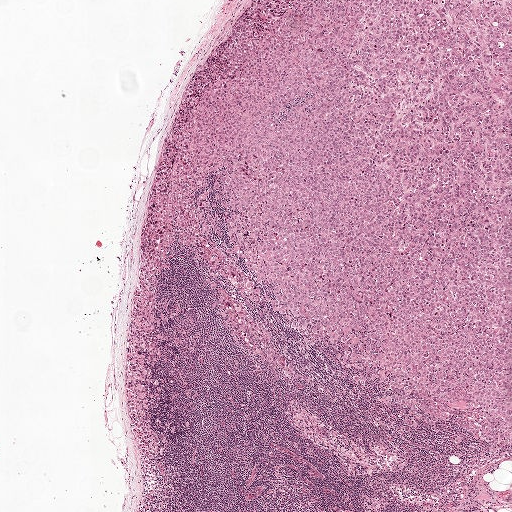
Lymph node section stained with H&E, from a whole-slide image of a breast-cancer sentinel node. Magnification about 2.5×, about 2.0 mm across the frame.
One metastatic tumour region; its boundary, reduced to 23 corners and listed clockwise: (245, 0), (511, 0), (511, 465), (450, 449), (434, 431), (395, 428), (280, 328), (278, 342), (312, 382), (274, 373), (222, 330), (195, 266), (178, 257), (163, 286), (174, 312), (160, 371), (176, 427), (154, 507), (164, 511), (139, 511), (126, 320), (139, 216), (182, 74).
Tumour covers about 55% of the frame.